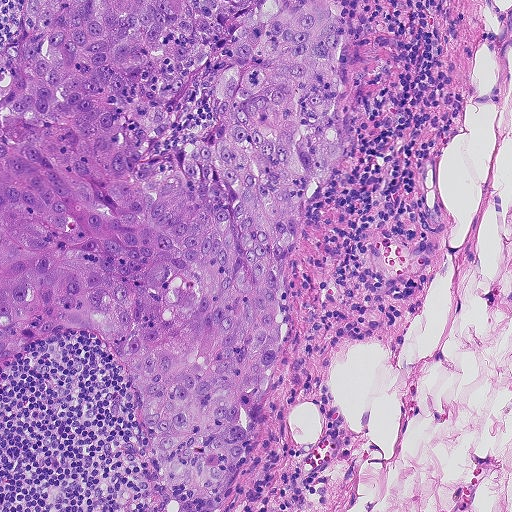
A 0.46-mm field of an H&E-stained sentinel lymph node from a breast-cancer patient (whole-slide image), shown at about 10×.
Metastatic tumour outline, simplified to 15 points and listed clockwise in crop pixels (x, y): (26, 0), (329, 5), (341, 18), (341, 101), (356, 148), (288, 258), (266, 414), (217, 511), (184, 511), (164, 485), (135, 382), (90, 332), (21, 352), (0, 375), (0, 51).
Tumour covers about 50% of the frame.